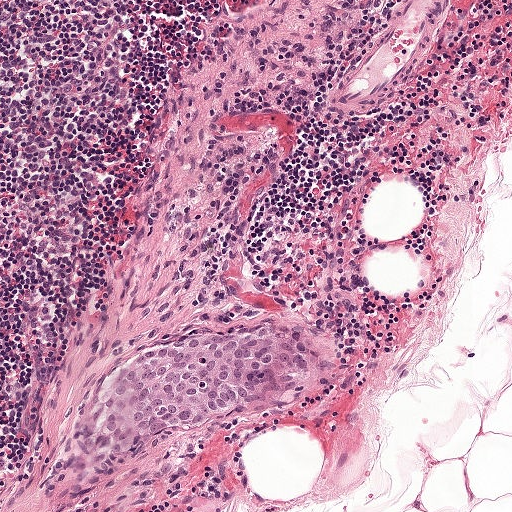
A 0.5-mm field of an H&E-stained sentinel lymph node from a breast-cancer patient (whole-slide image), shown at about 10×.
Tumour region outline (a closed clockwise path, crop pixels): (293, 322), (309, 328), (315, 346), (292, 388), (226, 418), (174, 430), (132, 450), (115, 465), (82, 467), (85, 429), (135, 358), (174, 348), (210, 330), (252, 332).
Tumour covers about 5% of the frame.